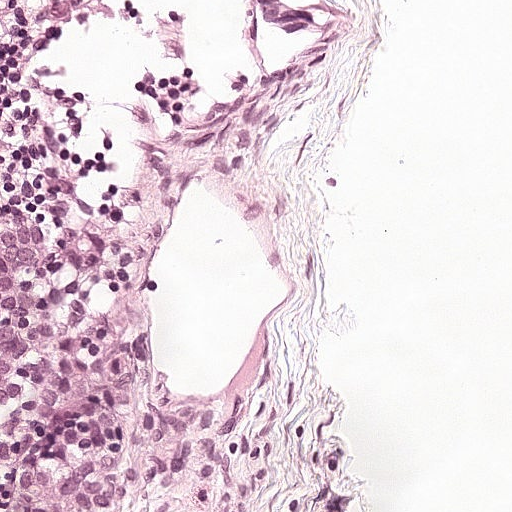
Lymph node section stained with H&E, from a whole-slide image of a breast-cancer sentinel node. Magnification about 20×, about 0.25 mm across the frame.
The outlined metastatic tumour's edge, as a closed clockwise path of 7 points: (13, 192), (133, 244), (188, 298), (192, 371), (169, 511), (0, 511), (0, 206).
About 20% of this field is tumour.